Image:
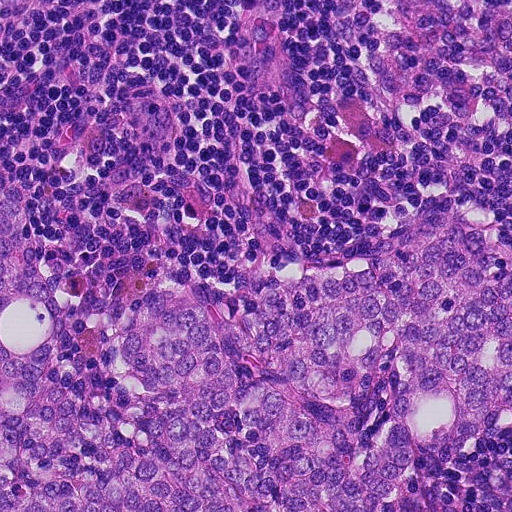
A 0.23-mm field of an H&E-stained sentinel lymph node from a breast-cancer patient (whole-slide image), shown at about 20×.
Question:
Where is the metastatic tumour in this field? Give each region's outline as (x, y) pixel points.
Answer:
One metastatic tumour region; its boundary, reduced to 22 corners and listed clockwise: (0, 145), (70, 321), (67, 356), (90, 422), (125, 426), (140, 394), (112, 371), (100, 337), (130, 274), (164, 262), (220, 307), (254, 305), (276, 276), (380, 248), (438, 200), (499, 234), (511, 252), (511, 406), (448, 452), (412, 454), (379, 511), (0, 511).
About 45% of the image area is annotated as tumour.